Question: 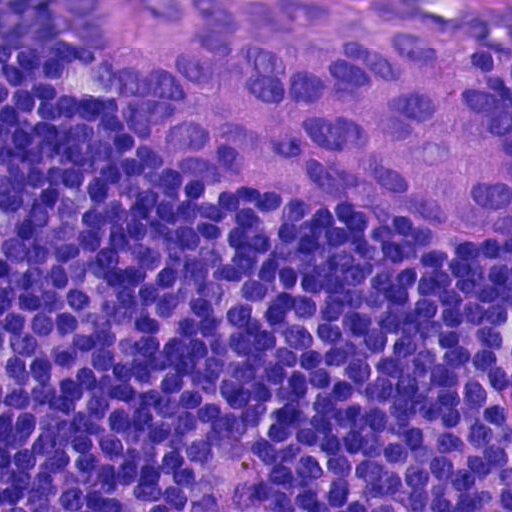
Which magnification is this H&E lymph node field most likely shown at?

Choices:
 (A) about 10×
 (B) about 2.5×
 (C) about 20×
 (D) about 40×
 (E) about 5×

Answer: (D) about 40×
H&E-stained section of a sentinel lymph node (breast cancer), from a whole-slide image, viewed at about 40×: the field is about 0.12 mm across.
Metastatic tumour outline, simplified to 7 points and listed clockwise in crop pixels (x, y): (55, 0), (294, 0), (433, 21), (511, 110), (511, 246), (196, 186), (141, 148).
About 30% of this field is tumour.